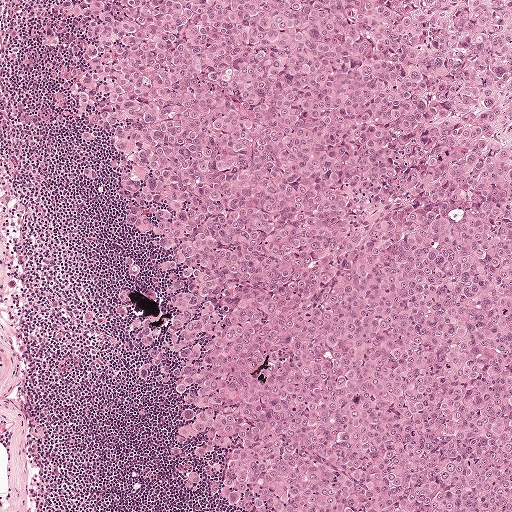
A 1-mm field of an H&E-stained sentinel lymph node from a breast-cancer patient (whole-slide image), shown at about 5×.
Two metastatic tumour regions, each outlined as a closed clockwise path in crop pixels (x, y), largest first: region 1: (511, 0), (511, 511), (220, 511), (188, 442), (165, 287), (131, 224), (98, 93), (74, 68), (49, 62), (58, 4); region 2: (125, 256), (142, 265), (138, 266), (152, 269), (155, 276), (162, 334), (175, 382), (174, 388), (153, 388), (137, 381), (137, 351), (131, 341), (80, 326), (82, 318), (87, 314), (106, 314), (109, 310), (119, 265).
About 75% of the image area is annotated as tumour.